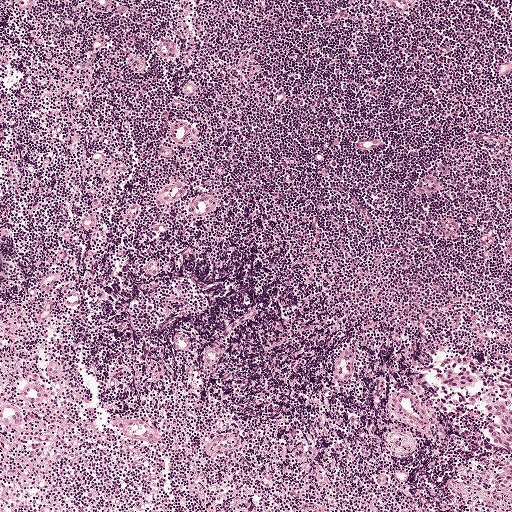
H&E-stained section of a sentinel lymph node (breast cancer), from a whole-slide image, viewed at about 5×: the field is about 1 mm across.
Two metastatic tumour regions, each outlined as a closed clockwise path in crop pixels (x, y), largest first: region 1: (446, 355), (479, 356), (497, 368), (511, 372), (511, 452), (489, 440), (484, 411), (477, 407), (451, 402), (444, 396), (433, 372), (440, 359); region 2: (506, 463), (511, 463), (511, 486), (502, 486), (499, 486), (496, 482), (496, 476), (496, 474), (499, 472), (504, 469).
Under 5% of this field is tumour.